Question: 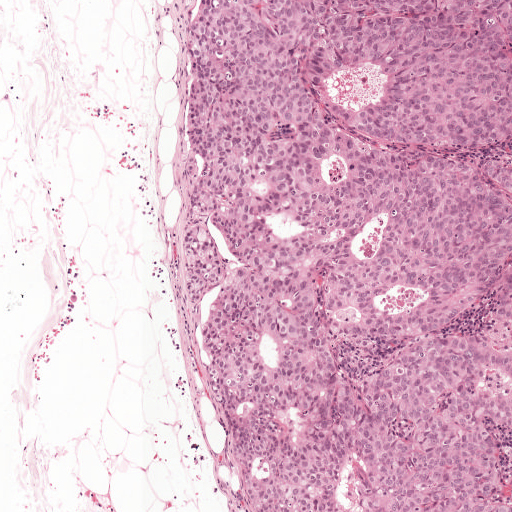
About what magnification does this crop show?

Choices:
 (A) about 20×
 (B) about 40×
 (C) about 2.5×
 (D) about 10×
 (E) about 5×

Answer: (E) about 5×
This is a crop of a whole-slide image: an H&E-stained breast-cancer sentinel lymph node section at roughly 5× magnification (the crop spans about 1 mm).
One metastatic tumour region; its boundary, reduced to 7 corners and listed clockwise: (511, 0), (511, 511), (252, 511), (201, 378), (184, 283), (183, 65), (198, 7).
About 60% of this field is tumour.